Question: 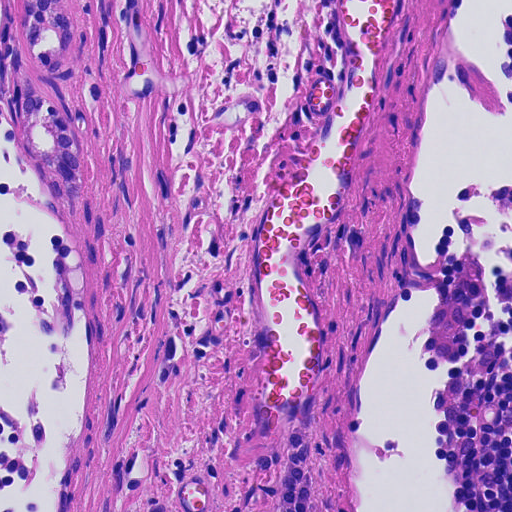
Which magnification is this H&E lymph node field most likely shown at?

Choices:
 (A) about 10×
 (B) about 20×
 (C) about 40×
 (D) about 2.5×
 (E) about 5×

Answer: (B) about 20×
A 0.23-mm field of an H&E-stained sentinel lymph node from a breast-cancer patient (whole-slide image), shown at about 20×.
Outlines of two tumour regions, largest first (closed clockwise paths, crop pixels): region 1: (24, 80), (64, 106), (80, 142), (81, 181), (66, 213), (16, 154); region 2: (18, 0), (63, 0), (71, 46), (60, 81), (34, 58), (16, 24).
About 5% of the image area is annotated as tumour.
Question: 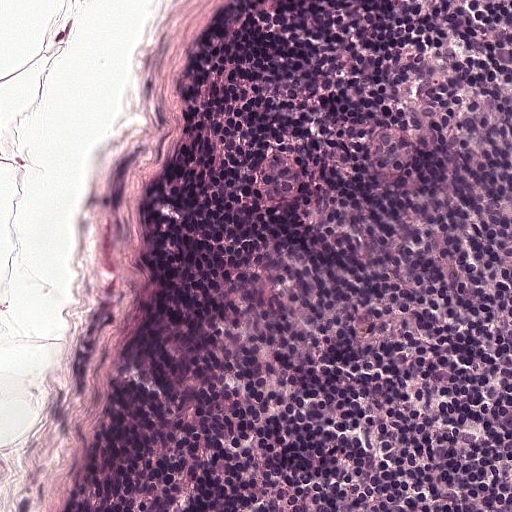
Which magnification is this H&E lymph node field most likely shown at?

Choices:
 (A) about 40×
 (B) about 10×
 (C) about 2.5×
 (D) about 5×
 (E) about 20×

Answer: (E) about 20×
Lymph node section stained with H&E, from a whole-slide image of a breast-cancer sentinel node. Magnification about 20×, about 0.25 mm across the frame.
Question: 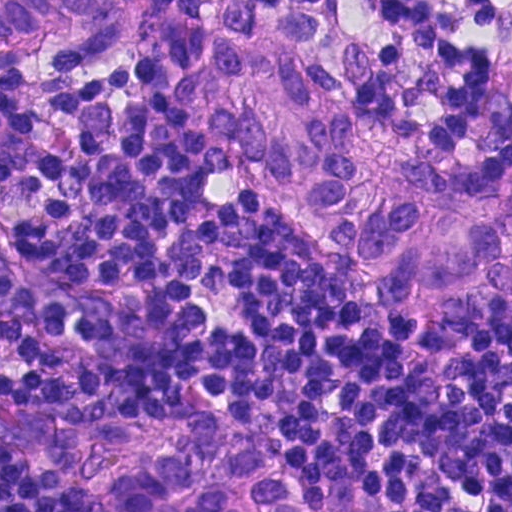
Which magnification is this H&E lymph node field most likely shown at?

Choices:
 (A) about 40×
 (B) about 5×
 (C) about 2.5×
 (D) about 20×
 (E) about 10×

Answer: (A) about 40×
H&E-stained section of a sentinel lymph node (breast cancer), from a whole-slide image, viewed at about 40×: the field is about 0.12 mm across.
Boundaries of three metastatic tumour regions, simplified and listed clockwise, largest first: region 1: (285, 0), (339, 0), (338, 31), (377, 57), (358, 103), (367, 151), (416, 149), (464, 166), (511, 212), (511, 314), (502, 308), (451, 320), (401, 310), (302, 238), (167, 102), (171, 77), (232, 33), (256, 31); region 2: (263, 406), (276, 418), (288, 467), (302, 479), (353, 479), (365, 497), (407, 511), (85, 511), (76, 487), (79, 459), (90, 434), (109, 414), (136, 420), (140, 447), (183, 415), (210, 411), (233, 422); region 3: (0, 0), (109, 0), (112, 7), (101, 25), (68, 28), (50, 37), (29, 41), (0, 39).
The annotated tumour makes up about 30% of the crop.
Question: 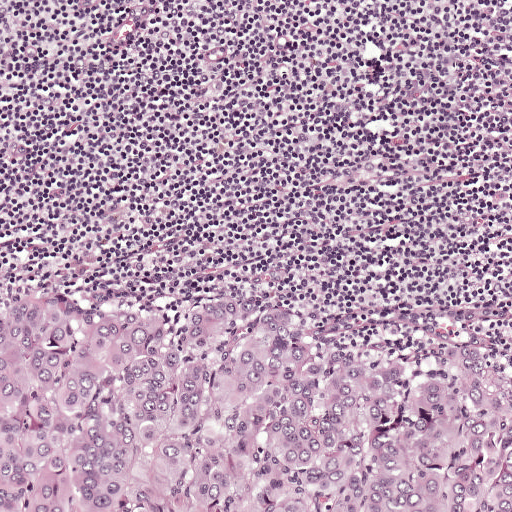
Which magnification is this H&E lymph node field most likely shown at?

Choices:
 (A) about 40×
 (B) about 10×
 (C) about 20×
 (D) about 2.5×
 (E) about 5×

Answer: (B) about 10×
A 0.5-mm field of an H&E-stained sentinel lymph node from a breast-cancer patient (whole-slide image), shown at about 10×.
One metastatic tumour region; its boundary, reduced to 7 corners and listed clockwise: (0, 292), (290, 306), (385, 342), (437, 337), (511, 352), (511, 511), (0, 511).
Tumour covers about 40% of the frame.